Question: 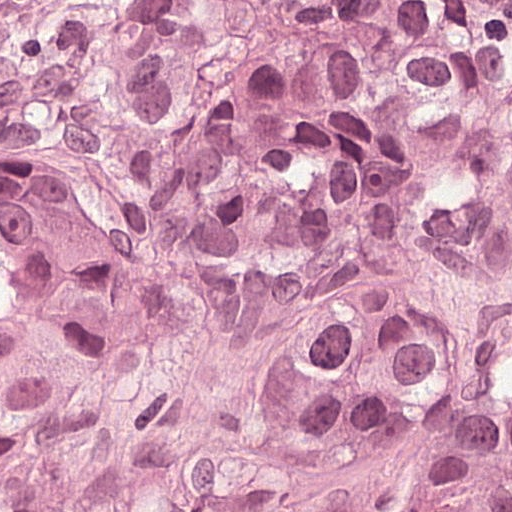
H&E-stained section of a sentinel lymph node (breast cancer), from a whole-slide image, viewed at about 40×: the field is about 0.12 mm across.
Roughly what share of this field is metastatic tumour?

Choices:
 (A) none: no tumour is outlined
 (B) about 10% to 20%
 (C) about 5% or less
 (D) about 25% to 45%
 (E) about 50% or more

Answer: (E) about 50% or more
About 60% of the field is tumour.
Three metastatic tumour regions, each outlined as a closed clockwise path in crop pixels (x, y), largest first: region 1: (375, 234), (487, 354), (511, 367), (511, 511), (191, 507), (189, 438), (242, 389), (238, 358), (293, 272); region 2: (122, 0), (168, 0), (226, 40), (299, 18), (374, 15), (409, 83), (411, 117), (432, 136), (433, 185), (419, 213), (399, 224), (354, 228), (317, 218), (244, 245), (215, 236), (150, 160), (140, 113), (91, 62); region 3: (22, 118), (111, 162), (120, 305), (79, 375), (68, 418), (46, 429), (5, 428), (0, 121).